Question: 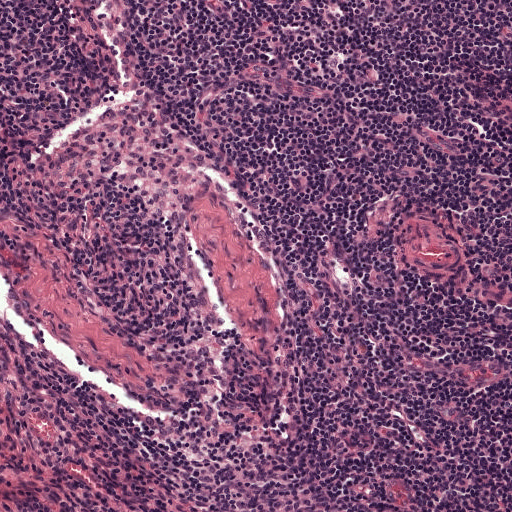
At roughly what magnification is this field shown?

Choices:
 (A) about 2.5×
 (B) about 10×
 (C) about 40×
 (D) about 5×
 (E) about 20×

Answer: (B) about 10×
This is a crop of a whole-slide image: an H&E-stained breast-cancer sentinel lymph node section at roughly 10× magnification (the crop spans about 0.5 mm).